Question: 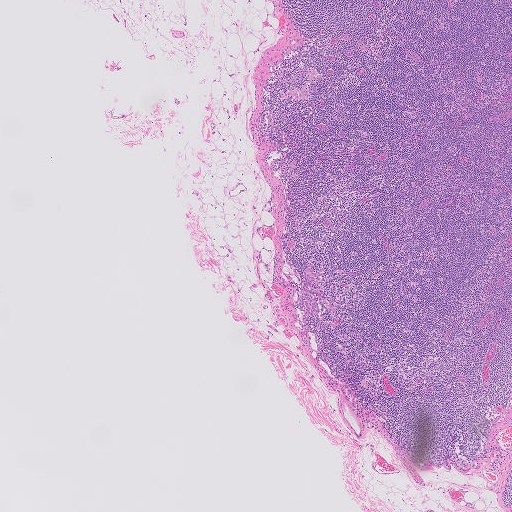
This is a crop of a whole-slide image: an H&E-stained breast-cancer sentinel lymph node section at roughly 2.5× magnification (the crop spans about 2.0 mm).
Roughly what share of this field is metastatic tumour?

Choices:
 (A) about 50% or more
 (B) none: no tumour is outlined
 (C) about 25% to 45%
 (D) about 10% to 20%
 (E) about 5% or less

Answer: (E) about 5% or less
Under 5% of the field is tumour.
Tumour region outline (a closed clockwise path, crop pixels): (305, 267), (309, 267), (315, 271), (317, 275), (317, 279), (314, 286), (319, 309), (317, 316), (313, 317), (305, 315), (301, 304), (301, 292).